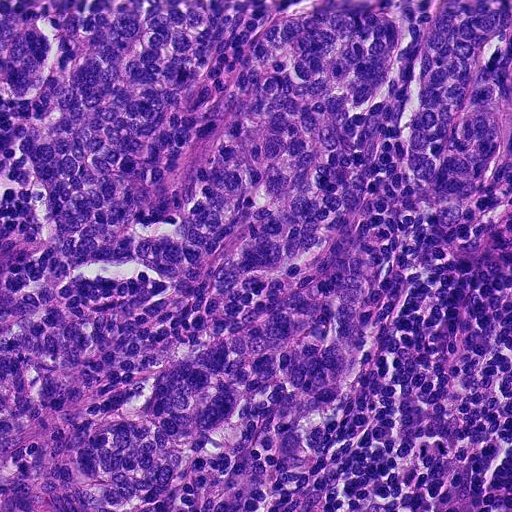
Lymph node section stained with H&E, from a whole-slide image of a breast-cancer sentinel node. Magnification about 20×, about 0.23 mm across the frame.
Outlines of two tumour regions, largest first (closed clockwise paths, crop pixels): region 1: (0, 0), (511, 0), (511, 149), (470, 212), (428, 223), (394, 331), (293, 511), (0, 511); region 2: (401, 501), (426, 511), (383, 511).
The annotated tumour makes up about 85% of the crop.